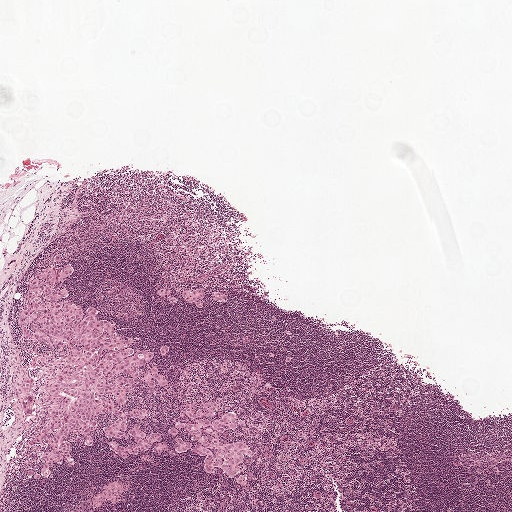
Lymph node section stained with H&E, from a whole-slide image of a breast-cancer sentinel node. Magnification about 2.5×, about 2.0 mm across the frame.
This field holds annotated metastatic tumour.
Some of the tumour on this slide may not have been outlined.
Outlines of six tumour regions, largest first (closed clockwise paths, crop pixels): region 1: (59, 255), (75, 268), (64, 300), (81, 306), (82, 319), (94, 306), (136, 352), (155, 354), (147, 368), (158, 367), (168, 387), (154, 391), (137, 379), (150, 415), (128, 425), (160, 431), (162, 440), (120, 458), (110, 443), (136, 440), (105, 433), (116, 418), (107, 412), (95, 446), (74, 441), (71, 467), (62, 459), (54, 477), (31, 478), (22, 466), (39, 450), (29, 443), (44, 425), (59, 358), (25, 340), (18, 324), (33, 286); region 2: (219, 401), (219, 409), (209, 417), (212, 422), (221, 420), (224, 414), (233, 412), (241, 424), (236, 430), (226, 428), (221, 440), (242, 441), (253, 454), (252, 457), (244, 455), (238, 466), (246, 477), (246, 483), (239, 485), (237, 476), (229, 475), (219, 467), (210, 474), (206, 473), (206, 459), (190, 450), (171, 457), (178, 437), (198, 443), (187, 429), (175, 435), (169, 429), (178, 422), (195, 423), (186, 412), (186, 404), (192, 404), (195, 412), (207, 403); region 3: (26, 382), (31, 383), (35, 402), (33, 413), (28, 415), (22, 409), (24, 395), (21, 387), (22, 384); region 4: (200, 289), (204, 291), (205, 293), (205, 297), (202, 300), (202, 307), (200, 308), (197, 308), (193, 304), (187, 302), (182, 297), (182, 293), (183, 292), (187, 290); region 5: (217, 291), (223, 292), (226, 294), (226, 299), (225, 302), (217, 302), (213, 300), (212, 295), (213, 293); region 6: (163, 287), (166, 287), (171, 290), (171, 294), (168, 297), (165, 297), (157, 294), (157, 292), (158, 290), (163, 291), (164, 290), (163, 288).
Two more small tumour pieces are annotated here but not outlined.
About 10% of the image area is annotated as tumour.